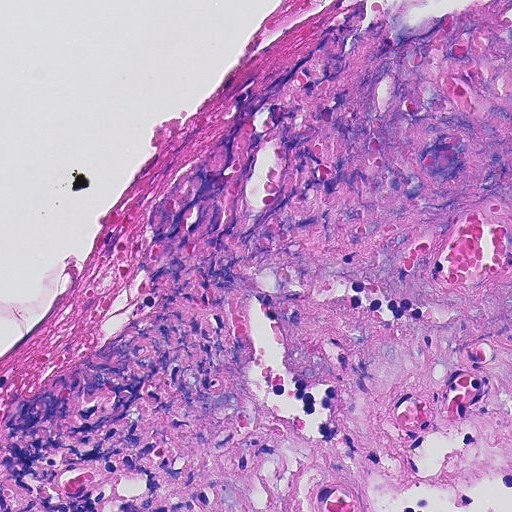
Lymph node section stained with H&E, from a whole-slide image of a breast-cancer sentinel node. Magnification about 20×, about 0.23 mm across the frame.
Question: Is there metastatic carcinoma in this field?
Answer: No. No metastatic tumour is outlined in this field.